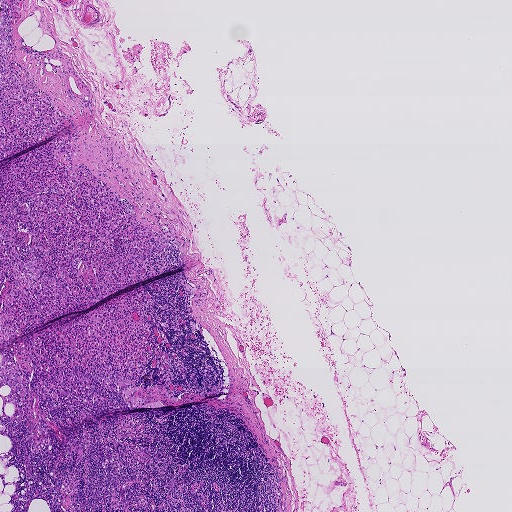
This is a crop of a whole-slide image: an H&E-stained breast-cancer sentinel lymph node section at roughly 2.5× magnification (the crop spans about 1.9 mm).
Boundaries of three metastatic tumour regions, simplified and listed clockwise, largest first: region 1: (77, 128), (78, 139), (70, 141), (76, 150), (73, 164), (82, 163), (101, 179), (140, 223), (165, 237), (168, 248), (152, 254), (145, 272), (153, 271), (152, 275), (0, 341), (0, 170); region 2: (143, 286), (150, 295), (143, 311), (152, 356), (136, 385), (117, 393), (105, 389), (106, 403), (94, 404), (91, 411), (81, 403), (71, 414), (54, 391), (58, 408), (49, 411), (32, 371), (28, 384), (31, 399), (21, 421), (13, 416), (13, 405), (4, 407), (0, 354), (11, 345); region 3: (0, 0), (7, 0), (9, 3), (4, 12), (9, 31), (8, 46), (5, 52), (8, 69), (6, 75), (10, 72), (13, 73), (19, 81), (29, 103), (46, 106), (54, 112), (58, 122), (71, 123), (51, 136), (0, 159).
The annotated tumour makes up about 15% of the crop.